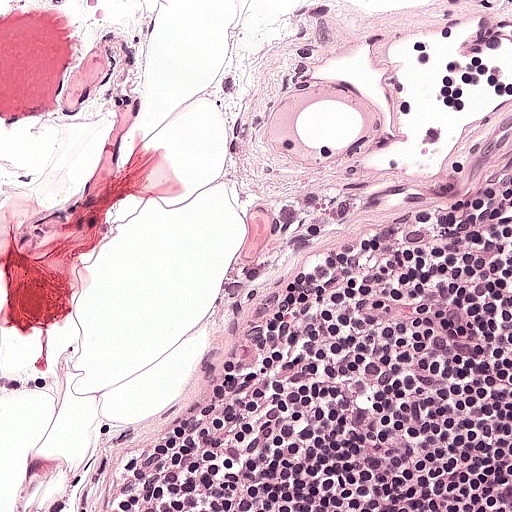
This is a crop of a whole-slide image: an H&E-stained breast-cancer sentinel lymph node section at roughly 20× magnification (the crop spans about 0.25 mm).